This is a crop of a whole-slide image: an H&E-stained breast-cancer sentinel lymph node section at roughly 10× magnification (the crop spans about 0.5 mm).
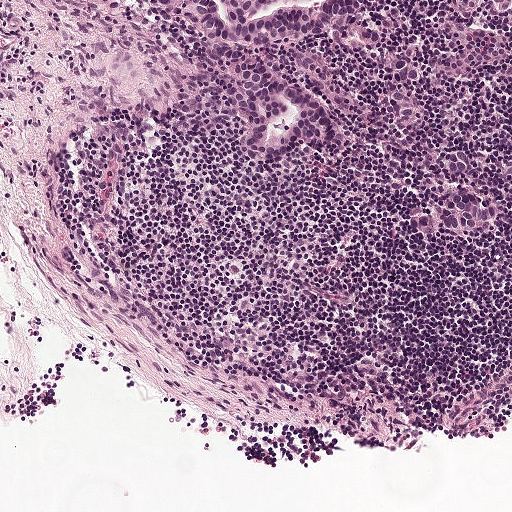
Boundaries of four metastatic tumour regions, simplified and listed clockwise, largest first: region 1: (151, 0), (369, 0), (315, 32), (276, 44), (248, 42), (242, 48), (253, 50), (321, 99), (336, 134), (335, 141), (326, 144), (293, 141), (279, 151), (233, 144), (231, 110), (200, 69), (192, 32), (182, 19); region 2: (456, 182), (466, 187), (482, 191), (485, 194), (492, 210), (484, 225), (436, 224), (420, 229), (404, 222), (404, 217), (408, 214), (420, 212), (436, 206), (442, 186), (444, 184), (450, 185); region 3: (292, 46), (295, 46), (300, 49), (304, 48), (313, 52), (324, 70), (342, 88), (346, 97), (348, 111), (341, 111), (331, 104), (321, 92), (312, 86), (306, 75), (290, 64), (284, 56); region 4: (97, 0), (146, 0), (136, 2), (122, 9), (107, 8).
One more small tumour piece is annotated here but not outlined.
About 10% of this field is tumour.